Question: 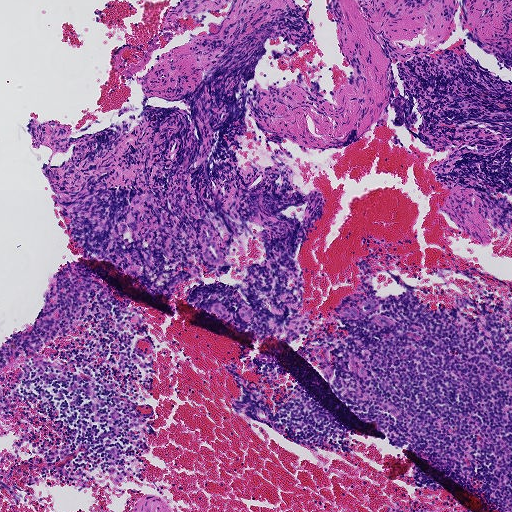
At roughly what magnification is this field shown?

Choices:
 (A) about 5×
 (B) about 10×
 (C) about 2.5×
 (D) about 40×
 (E) about 20×

Answer: (A) about 5×
A 0.93-mm field of an H&E-stained sentinel lymph node from a breast-cancer patient (whole-slide image), shown at about 5×.